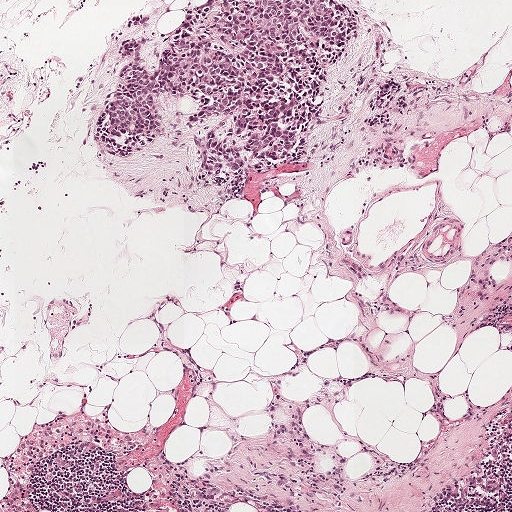
H&E-stained section of a sentinel lymph node (breast cancer), from a whole-slide image, viewed at about 5×: the field is about 1 mm across.
The outlined metastatic tumour's edge, as a closed clockwise path of 23 points: (208, 0), (346, 3), (355, 38), (325, 72), (303, 145), (210, 174), (195, 145), (222, 120), (185, 126), (197, 106), (160, 92), (169, 122), (158, 138), (129, 156), (97, 139), (124, 57), (116, 46), (136, 33), (121, 16), (147, 11), (140, 50), (156, 67), (180, 15).
About 10% of the image area is annotated as tumour.